H&E-stained section of a sentinel lymph node (breast cancer), from a whole-slide image, viewed at about 40×: the field is about 0.12 mm across.
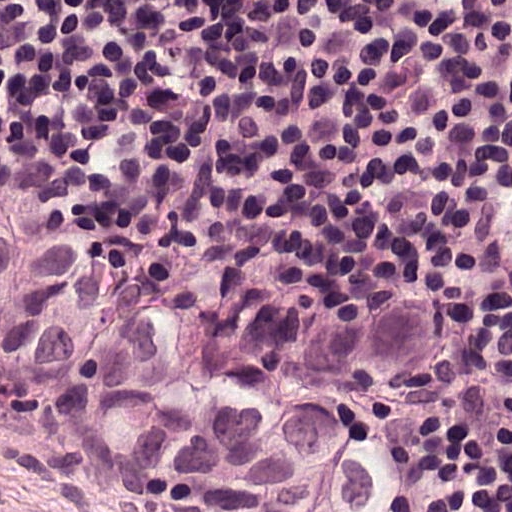
Tumour region outline (a closed clockwise path, crop pixels): (0, 140), (219, 282), (351, 288), (404, 269), (432, 275), (435, 363), (407, 382), (366, 388), (391, 400), (443, 511), (147, 511), (82, 472), (4, 450).
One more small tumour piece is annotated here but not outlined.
About 40% of this field is tumour.